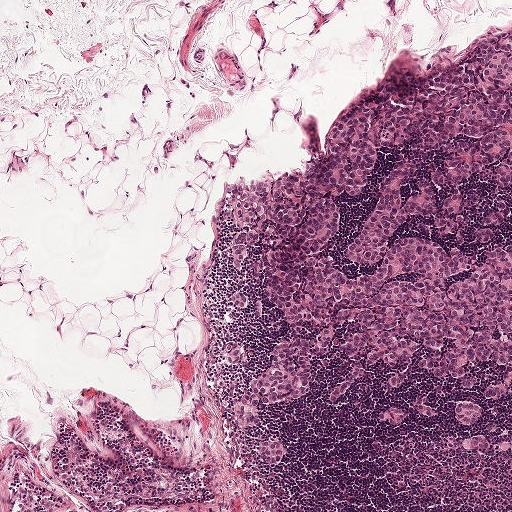
Lymph node section stained with H&E, from a whole-slide image of a breast-cancer sentinel node. Magnification about 5×, about 1 mm across the frame.
Question: Show where the tumour is in this image.
Answer: Boundaries of four metastatic tumour regions, simplified and listed clockwise, largest first: region 1: (511, 27), (511, 396), (465, 430), (384, 429), (365, 399), (385, 384), (361, 378), (348, 408), (324, 403), (330, 361), (275, 412), (237, 411), (226, 390), (276, 320), (234, 309), (239, 280), (219, 272), (227, 212), (210, 201), (314, 154), (387, 82); region 2: (511, 428), (511, 460), (473, 457), (461, 454), (462, 438), (464, 437), (472, 434), (498, 435); region 3: (271, 436), (273, 440), (282, 444), (285, 459), (279, 465), (267, 464), (255, 452), (256, 438); region 4: (231, 341), (242, 356), (243, 364), (233, 363), (223, 358), (222, 348), (224, 343).
About 35% of this field is tumour.

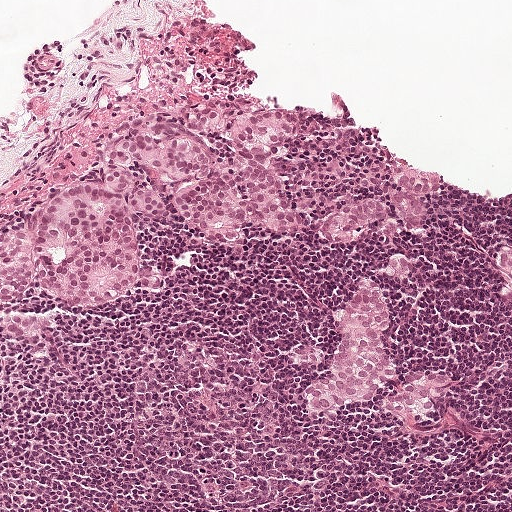
Lymph node section stained with H&E, from a whole-slide image of a breast-cancer sentinel node. Magnification about 10×, about 0.5 mm across the frame.
Question: Show where the tumour is in this image.
Answer: Boundaries of five metastatic tumour regions, simplified and listed clockwise, largest first: region 1: (230, 98), (296, 117), (297, 137), (276, 159), (299, 217), (295, 237), (245, 228), (245, 240), (231, 246), (206, 238), (172, 198), (172, 180), (138, 164), (136, 174), (166, 210), (132, 212), (143, 265), (162, 273), (163, 291), (78, 309), (38, 272), (22, 296), (0, 305), (0, 233), (21, 226), (26, 213), (60, 192), (102, 181), (116, 128), (153, 110), (176, 113), (228, 160), (232, 144), (190, 116), (193, 103); region 2: (368, 278), (380, 281), (385, 288), (390, 304), (390, 321), (384, 346), (398, 379), (382, 388), (369, 402), (346, 403), (323, 413), (311, 411), (303, 404), (306, 392), (318, 375), (335, 361), (341, 340), (334, 324), (336, 311); region 3: (410, 168), (441, 173), (442, 196), (426, 202), (428, 225), (424, 230), (412, 230), (398, 224), (392, 218), (385, 218), (365, 226), (356, 241), (347, 243), (331, 241), (320, 233), (328, 219), (345, 205), (371, 199), (394, 199), (394, 190), (401, 186), (404, 170); region 4: (426, 370), (435, 374), (450, 374), (455, 377), (451, 390), (442, 400), (432, 398), (435, 416), (432, 422), (424, 426), (405, 422), (396, 410), (387, 406), (386, 402), (389, 392), (405, 387), (407, 375), (410, 372); region 5: (511, 245), (511, 278), (508, 276), (506, 271), (499, 265), (496, 261), (498, 256), (500, 250), (504, 247).
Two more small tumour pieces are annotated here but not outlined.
Tumour covers about 20% of the frame.

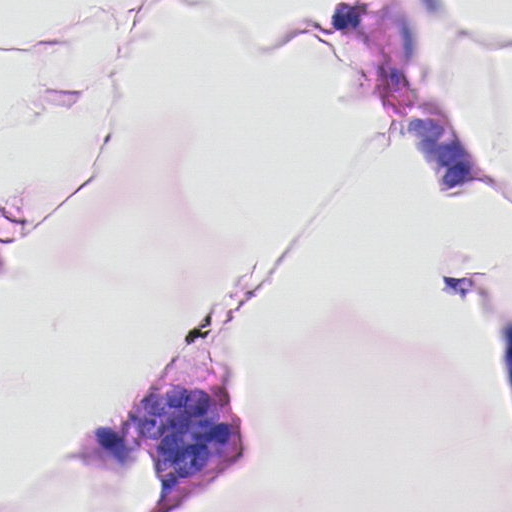
Lymph node section stained with H&E, from a whole-slide image of a breast-cancer sentinel node. Magnification about 40×, about 0.12 mm across the frame.
Question: Show where the tumour is in this image.
Answer: Metastatic tumour outline, simplified to 10 points and listed clockwise in crop pixels (x, y): (187, 337), (209, 342), (227, 355), (240, 411), (235, 468), (183, 493), (142, 470), (86, 452), (100, 418), (141, 378).
About 5% of the image area is annotated as tumour.

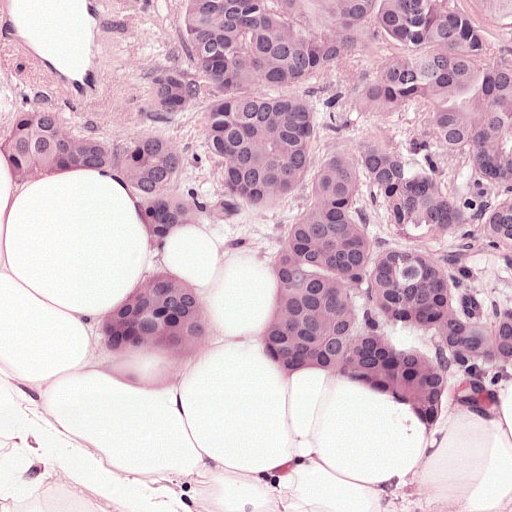
Lymph node section stained with H&E, from a whole-slide image of a breast-cancer sentinel node. Magnification about 20×, about 0.25 mm across the frame.
Question: Show where the tumour is in this image.
Answer: Outlines of three tumour regions, largest first (closed clockwise paths, crop pixels): region 1: (162, 0), (447, 0), (511, 70), (511, 187), (476, 178), (472, 146), (436, 138), (425, 102), (363, 114), (363, 82), (414, 45), (374, 18), (362, 45), (278, 96), (312, 110), (312, 149), (261, 204), (224, 191), (207, 156), (202, 118), (234, 98), (178, 114), (186, 206), (169, 266), (198, 289), (212, 336), (200, 358), (122, 356), (98, 327), (156, 248), (136, 206), (150, 194), (96, 174), (16, 194), (0, 91), (79, 126), (132, 129), (145, 96), (194, 63), (186, 8); region 2: (355, 149), (395, 154), (462, 196), (497, 202), (511, 193), (511, 363), (498, 364), (488, 382), (500, 420), (466, 414), (460, 390), (470, 366), (446, 375), (442, 414), (425, 441), (412, 412), (312, 369), (287, 380), (264, 360), (261, 336), (278, 294), (274, 256), (328, 160); region 3: (468, 0), (511, 0), (511, 40), (494, 26).
About 45% of this field is tumour.